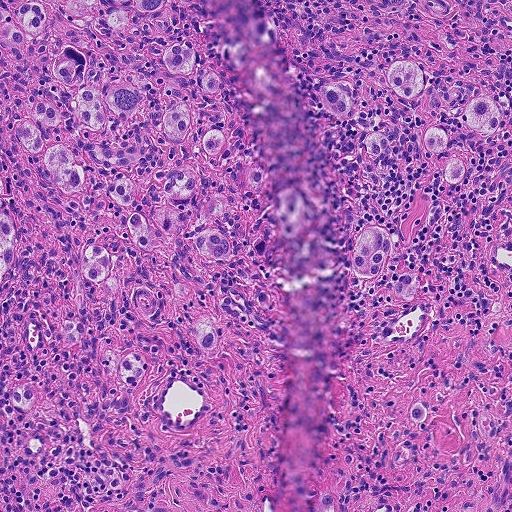
Lymph node section stained with H&E, from a whole-slide image of a breast-cancer sentinel node. Magnification about 10×, about 0.46 mm across the frame.
Question: Where is the metastatic tumour in this field?
Answer: Outlines of the eight largest metastatic tumour regions, each a closed clockwise path in crop pixels (x, y), largest first: region 1: (191, 43), (221, 81), (215, 92), (187, 78), (188, 104), (233, 148), (214, 160), (190, 134), (172, 142), (163, 118), (178, 100), (146, 98), (154, 144), (134, 176), (192, 165), (197, 199), (223, 206), (212, 228), (233, 258), (209, 260), (163, 232), (156, 254), (143, 252), (124, 221), (134, 211), (112, 197), (82, 220), (14, 134), (29, 92), (63, 106), (75, 89), (52, 74), (56, 51), (82, 48), (88, 85), (102, 90), (128, 76), (165, 82), (165, 46); region 2: (364, 225), (377, 226), (388, 232), (399, 256), (396, 268), (418, 273), (420, 285), (419, 298), (409, 305), (398, 299), (389, 289), (394, 278), (388, 272), (387, 260), (382, 272), (370, 278), (358, 276), (349, 266), (350, 252), (354, 240); region 3: (55, 0), (164, 0), (155, 11), (142, 12), (130, 7), (137, 23), (129, 34), (117, 36), (104, 36), (92, 29), (78, 28), (66, 20); region 4: (36, 1), (47, 7), (47, 20), (39, 31), (25, 32), (28, 42), (16, 45), (4, 41), (0, 34), (0, 8), (8, 12), (16, 23), (14, 12), (24, 3); region 5: (397, 59), (410, 60), (421, 66), (424, 78), (422, 91), (412, 98), (399, 98), (390, 88), (386, 76), (387, 67); region 6: (112, 348), (117, 359), (128, 353), (141, 351), (148, 357), (148, 370), (143, 382), (132, 388), (122, 381), (117, 368), (110, 372), (102, 367), (100, 354); region 7: (0, 176), (4, 178), (11, 190), (8, 204), (14, 219), (15, 233), (12, 262), (0, 285); region 8: (321, 81), (334, 81), (346, 87), (354, 97), (354, 110), (346, 119), (333, 118), (320, 105), (317, 93).
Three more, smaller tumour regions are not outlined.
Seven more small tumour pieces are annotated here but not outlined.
About 15% of this field is tumour.